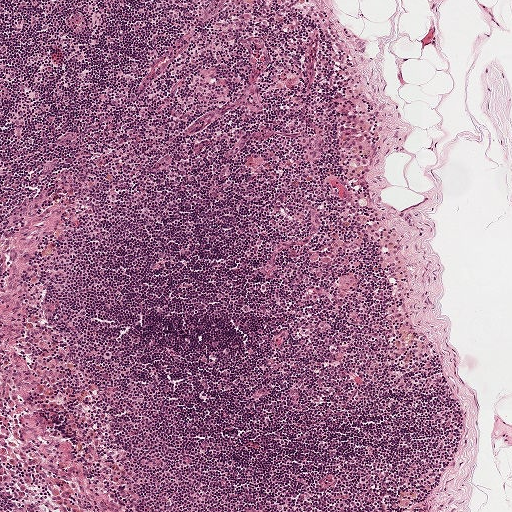
A 1-mm field of an H&E-stained sentinel lymph node from a breast-cancer patient (whole-slide image), shown at about 5×.
Tumour region outline (a closed clockwise path, crop pixels): (340, 122), (354, 122), (363, 126), (373, 144), (373, 156), (366, 167), (347, 164), (339, 155), (343, 144), (340, 133).
Under 5% of this field is tumour.